Question: 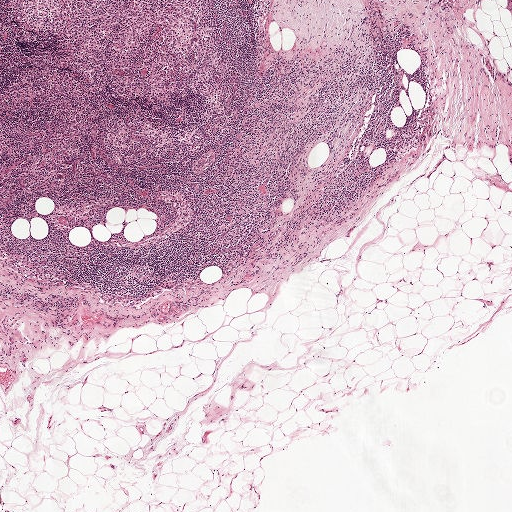
H&E-stained section of a sentinel lymph node (breast cancer), from a whole-slide image, viewed at about 2.5×: the field is about 2.0 mm across.
Estimate the proportion of this field that is metastatic tumour.

Choices:
 (A) about 5% or less
 (B) about 25% to 45%
 (C) none: no tumour is outlined
 (D) about 10% to 20%
 (E) about 50% or more

Answer: (C) none: no tumour is outlined
No metastatic tumour is outlined in this field.